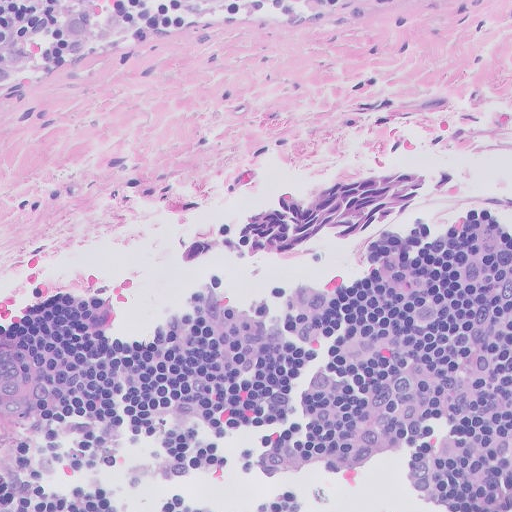
This is a crop of a whole-slide image: an H&E-stained breast-cancer sentinel lymph node section at roughly 20× magnification (the crop spans about 0.26 mm).
Question: Describe where the metastatic carcinoma lies in this crop.
Answer: Metastatic tumour outline, simplified to 7 points and listed clockwise in crop pixels (x, y): (461, 157), (452, 190), (324, 263), (224, 273), (164, 254), (198, 218), (336, 170).
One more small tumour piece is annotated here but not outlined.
Tumour covers about 5% of the frame.